Image:
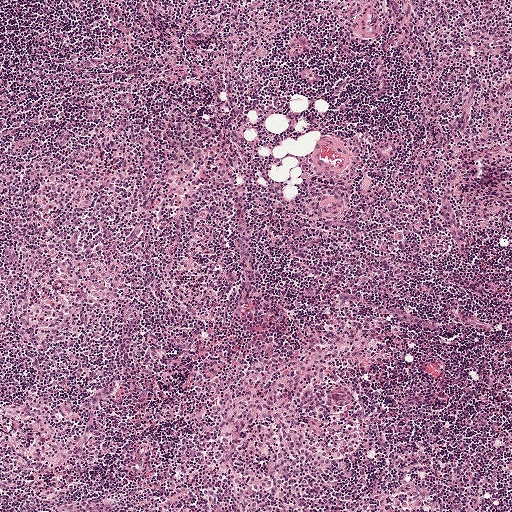
Lymph node section stained with H&E, from a whole-slide image of a breast-cancer sentinel node. Magnification about 5×, about 1 mm across the frame.
Question:
Is there metastatic carcinoma in this field?
Answer:
No. No metastatic tumour is outlined in this field.